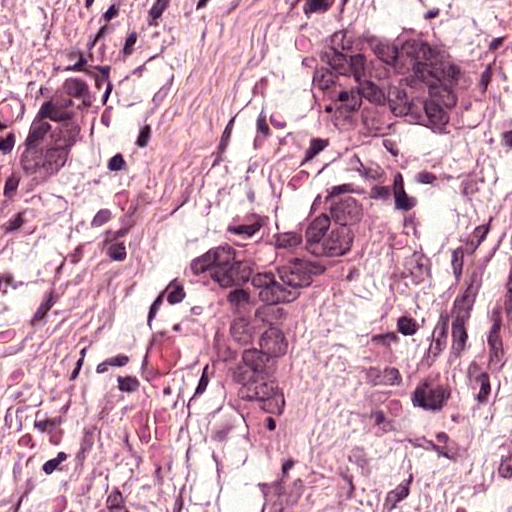
Lymph node section stained with H&E, from a whole-slide image of a breast-cancer sentinel node. Magnification about 40×, about 0.12 mm across the frame.
Question: Describe where the metastatic carcinoma lies in this crop.
Answer: Outlines of two tumour regions, largest first (closed clockwise paths, crop pixels): region 1: (407, 15), (466, 53), (478, 92), (475, 106), (397, 160), (372, 260), (302, 331), (300, 415), (268, 448), (238, 448), (195, 385), (175, 299), (157, 276), (172, 251), (291, 201), (309, 160), (293, 90), (322, 21); region 2: (89, 46), (120, 55), (132, 74), (132, 99), (120, 146), (51, 190), (1, 234), (0, 89).
About 30% of the image area is annotated as tumour.